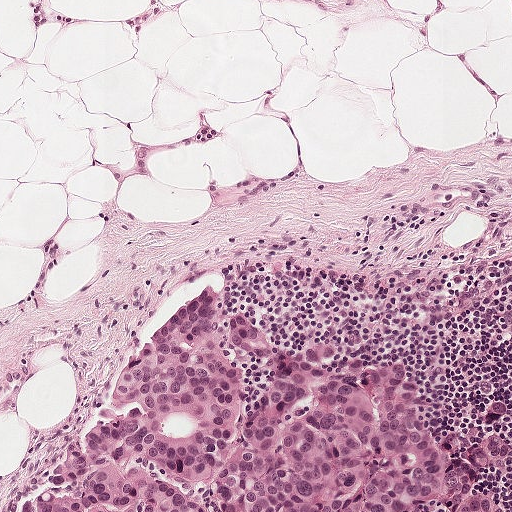
H&E-stained section of a sentinel lymph node (breast cancer), from a whole-slide image, viewed at about 10×: the field is about 0.5 mm across.
Question: Outline the metastatic carcinoma in this image, as closed paths of (x, y) pixel coordinates.
Answer: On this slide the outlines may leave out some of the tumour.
Tumour region outline (a closed clockwise path, crop pixels): (196, 288), (287, 345), (331, 338), (364, 372), (405, 366), (438, 430), (476, 423), (502, 400), (503, 511), (12, 511), (41, 469), (86, 432), (103, 378), (138, 324).
About 25% of the image area is annotated as tumour.